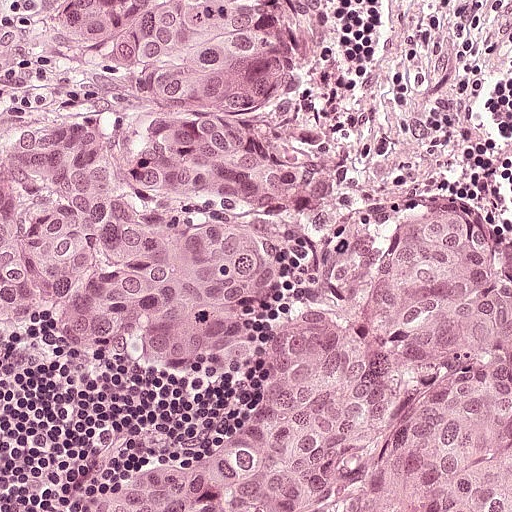
This is a crop of a whole-slide image: an H&E-stained breast-cancer sentinel lymph node section at roughly 20× magnification (the crop spans about 0.25 mm).
Metastatic tumour is annotated in this field.
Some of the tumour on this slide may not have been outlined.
Tumour region outline (a closed clockwise path, crop pixels): (0, 0), (331, 0), (297, 42), (282, 114), (357, 160), (385, 225), (462, 202), (510, 234), (511, 511), (0, 511).
About 85% of the image area is annotated as tumour.